Image:
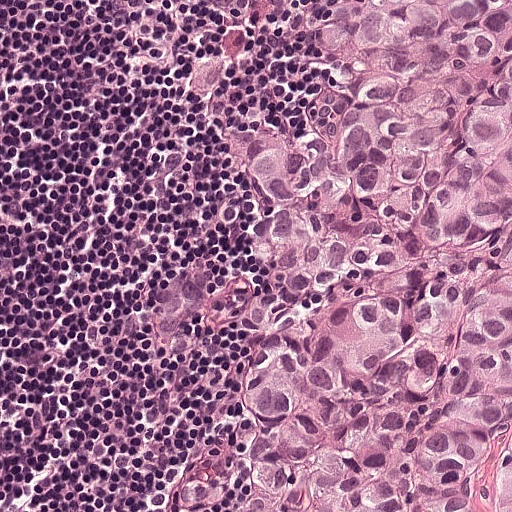
Lymph node section stained with H&E, from a whole-slide image of a breast-cancer sentinel node. Magnification about 20×, about 0.25 mm across the frame.
Question:
Show where the tumour is in this image.
Answer:
Metastatic tumour outline, simplified to 13 points and listed clockwise in crop pixels (x, y): (511, 0), (511, 511), (211, 511), (175, 489), (206, 436), (244, 414), (231, 381), (261, 306), (267, 236), (252, 162), (297, 117), (325, 22), (354, 2).
Tumour covers about 50% of the frame.